Image:
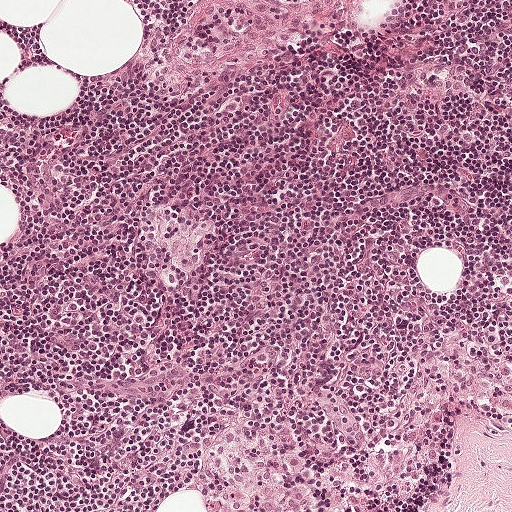
H&E-stained section of a sentinel lymph node (breast cancer), from a whole-slide image, viewed at about 10×: the field is about 0.5 mm across.
Question:
Is there metastatic carcinoma in this field?
Answer:
No, this field holds no outlined metastasis.